Image:
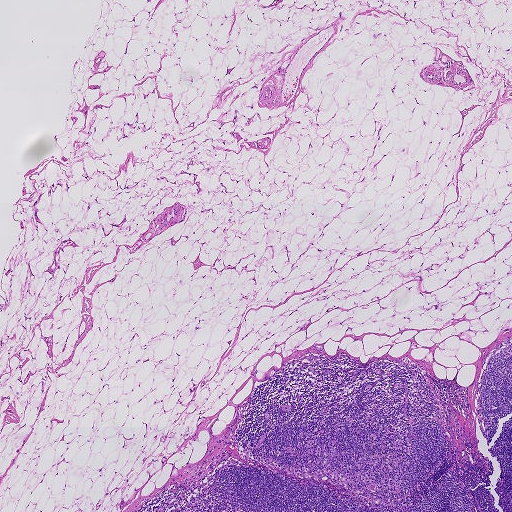
A 1.9-mm field of an H&E-stained sentinel lymph node from a breast-cancer patient (whole-slide image), shown at about 2.5×.
Question:
Does this lymph node field contain metastatic tumour?
Answer:
No: no metastatic tumour is outlined anywhere in this field.